Image:
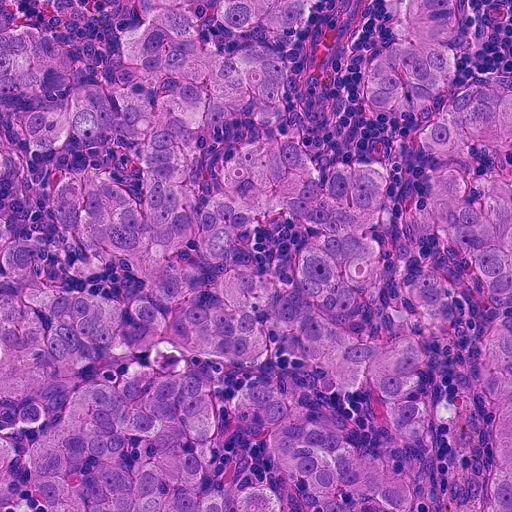
H&E-stained section of a sentinel lymph node (breast cancer), from a whole-slide image, viewed at about 20×: the field is about 0.23 mm across.
Question:
Is there metastatic carcinoma in this field?
Answer:
Yes.
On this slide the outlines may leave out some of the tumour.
Metastatic tumour outline, simplified to 23 points and listed clockwise in crop pixels (x, y): (154, 0), (316, 0), (282, 100), (313, 170), (374, 160), (376, 230), (404, 248), (444, 164), (424, 114), (357, 104), (360, 67), (398, 0), (457, 0), (449, 102), (511, 76), (511, 146), (470, 147), (510, 182), (511, 511), (0, 511), (0, 33), (64, 46), (110, 104).
The annotated tumour makes up about 90% of the crop.